This is a crop of a whole-slide image: an H&E-stained breast-cancer sentinel lymph node section at roughly 10× magnification (the crop spans about 0.5 mm).
Question: 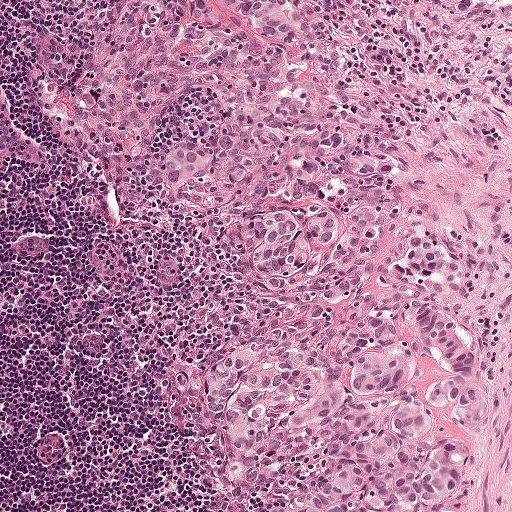
What fraction of the image area is metastatic tumour?

Choices:
 (A) about 25% to 45%
 (B) about 10% to 20%
 (C) none: no tumour is outlined
 (D) about 50% or more
 (E) about 5% or less

Answer: (A) about 25% to 45%
About 35% of the field is tumour.
Two metastatic tumour regions, each outlined as a closed clockwise path in crop pixels (x, y), largest first: region 1: (272, 87), (396, 146), (412, 192), (386, 231), (458, 242), (470, 272), (454, 296), (481, 309), (494, 364), (469, 510), (272, 511), (328, 466), (318, 436), (261, 484), (231, 481), (222, 437), (167, 372), (223, 353), (273, 300), (240, 229), (159, 198), (146, 173), (166, 136); region 2: (222, 0), (301, 0), (305, 8), (303, 49), (295, 52), (287, 52), (266, 43), (250, 30), (242, 17), (235, 10), (227, 7).